Image:
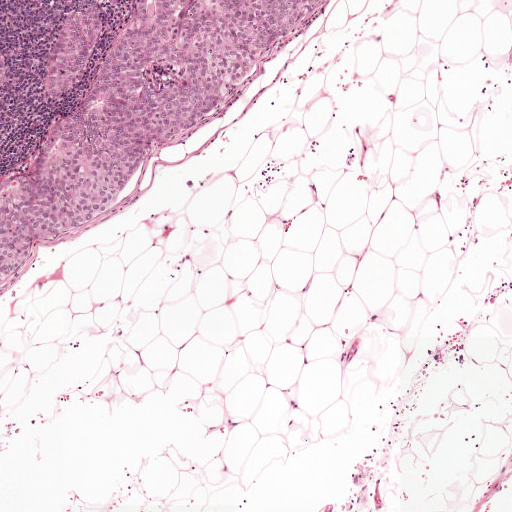
A 1-mm field of an H&E-stained sentinel lymph node from a breast-cancer patient (whole-slide image), shown at about 5×.
Question:
Which parts of this field are metastatic tumour? Answer with the outline of each region, in pixels.
Answer:
Two metastatic tumour regions, each outlined as a closed clockwise path in crop pixels (x, y), largest first: region 1: (130, 0), (321, 0), (209, 116), (150, 156), (109, 212), (32, 244), (0, 287), (0, 181), (39, 157), (79, 100); region 2: (90, 0), (103, 10), (102, 25), (77, 82), (67, 93), (53, 98), (39, 92), (50, 47), (65, 20).
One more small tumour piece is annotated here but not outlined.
Tumour covers about 15% of the frame.